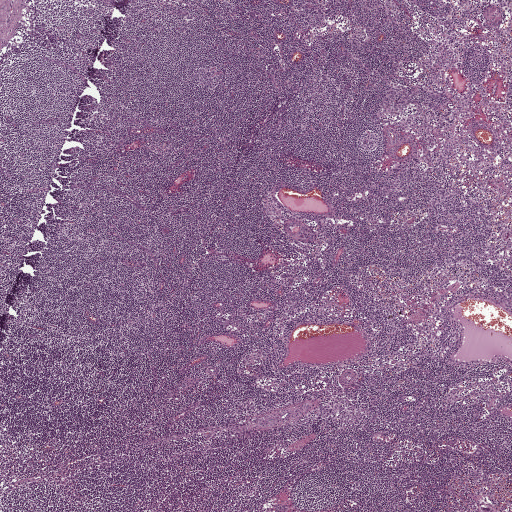
H&E-stained section of a sentinel lymph node (breast cancer), from a whole-slide image, viewed at about 2.5×: the field is about 2.0 mm across.